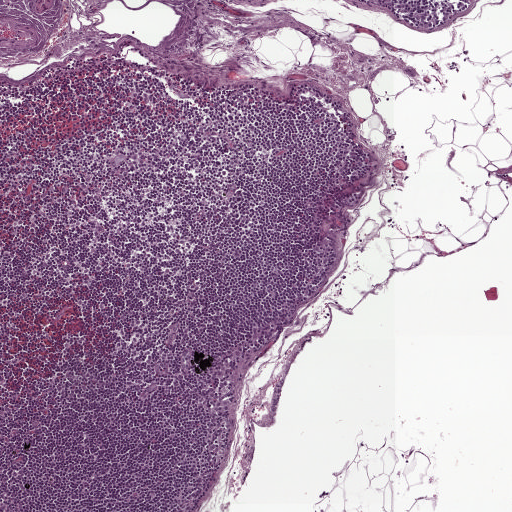
Lymph node section stained with H&E, from a whole-slide image of a breast-cancer sentinel node. Magnification about 5×, about 1 mm across the frame.
Question: Which parts of this field are metastatic tumour?
Answer: Boundaries of two metastatic tumour regions, simplified and listed clockwise, largest first: region 1: (130, 154), (142, 157), (145, 162), (142, 166), (135, 161), (126, 160), (121, 164), (111, 168), (106, 165), (109, 160), (115, 157); region 2: (169, 76), (182, 89), (188, 91), (191, 96), (187, 100), (181, 100), (175, 96), (166, 85), (164, 79).
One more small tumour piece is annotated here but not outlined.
Under 5% of this field is tumour.